A 2.0-mm field of an H&E-stained sentinel lymph node from a breast-cancer patient (whole-slide image), shown at about 2.5×.
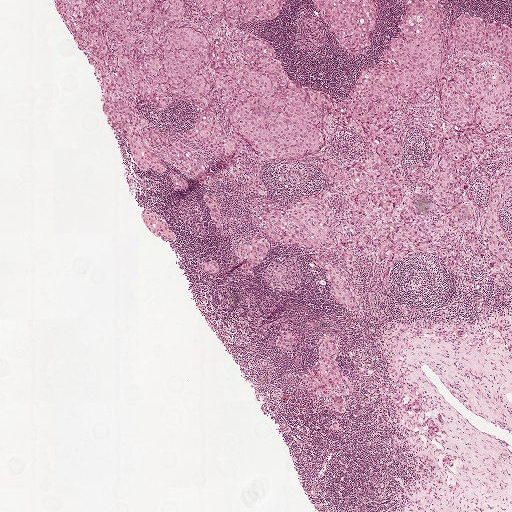
Outlines of the eight largest metastatic tumour regions, each a closed clockwise path in crop pixels (x, y), largest first: region 1: (52, 0), (186, 0), (171, 21), (231, 60), (242, 57), (221, 15), (193, 0), (285, 0), (236, 24), (334, 97), (387, 62), (406, 0), (444, 0), (442, 76), (458, 14), (510, 25), (511, 134), (477, 166), (492, 180), (511, 165), (511, 281), (462, 217), (435, 232), (452, 271), (409, 250), (383, 280), (349, 245), (344, 308), (251, 210), (367, 142), (325, 117), (313, 151), (233, 163), (175, 96), (134, 109), (208, 174), (142, 169); region 2: (313, 0), (374, 0), (378, 21), (371, 43), (364, 54), (356, 57), (346, 56), (331, 30), (322, 20); region 3: (328, 331), (337, 337), (340, 343), (340, 350), (334, 359), (351, 389), (344, 394), (348, 404), (346, 410), (341, 411), (329, 409), (324, 405), (320, 395), (309, 392), (300, 374), (307, 369), (318, 376), (311, 368), (317, 356), (318, 339), (320, 336); region 4: (251, 235), (260, 236), (269, 243), (264, 258), (253, 265), (252, 272), (244, 272), (241, 263), (242, 256), (238, 249), (245, 239); region 5: (149, 206), (158, 212), (164, 217), (170, 227), (175, 232), (175, 236), (167, 239), (161, 234), (150, 232), (140, 215), (142, 207); region 6: (210, 191), (214, 191), (219, 206), (219, 222), (216, 223), (211, 221), (208, 209), (202, 199), (202, 193), (210, 194); region 7: (284, 321), (293, 335), (293, 340), (291, 340), (293, 346), (284, 349), (275, 344), (274, 337), (280, 332), (279, 325), (280, 322); region 8: (170, 169), (172, 169), (184, 175), (187, 181), (187, 187), (179, 189), (174, 188), (171, 182), (171, 179), (168, 176), (168, 172).
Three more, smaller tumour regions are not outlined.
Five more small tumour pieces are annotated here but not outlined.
About 30% of the image area is annotated as tumour.